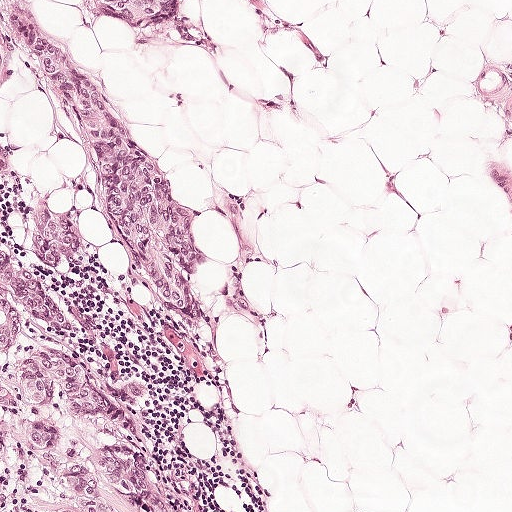
H&E-stained section of a sentinel lymph node (breast cancer), from a whole-slide image, viewed at about 10×: the field is about 0.5 mm across.
Question: Trace the edge of each tumour region in this crop, as (x, y) pixel points.
Answer: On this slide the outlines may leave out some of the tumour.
Metastatic tumour outline, simplified to 7 points and listed clockwise in crop pixels (x, y): (0, 0), (203, 0), (198, 59), (139, 96), (305, 432), (320, 507), (0, 511).
The annotated tumour makes up about 45% of the crop.